Image:
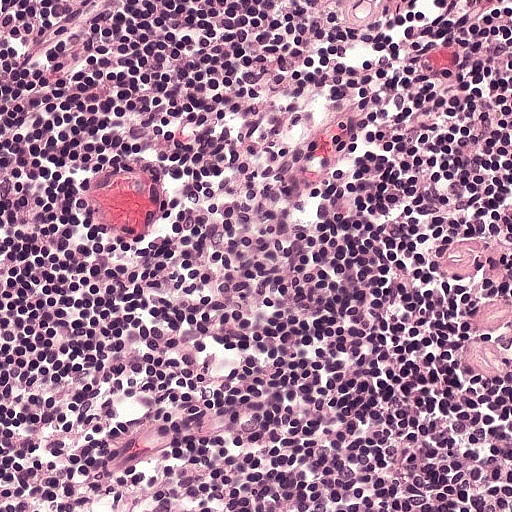
A 0.25-mm field of an H&E-stained sentinel lymph node from a breast-cancer patient (whole-slide image), shown at about 20×.
Question:
Does this lymph node field contain metastatic tumour?
Answer:
No: no metastatic tumour is outlined anywhere in this field.